A 0.12-mm field of an H&E-stained sentinel lymph node from a breast-cancer patient (whole-slide image), shown at about 40×.
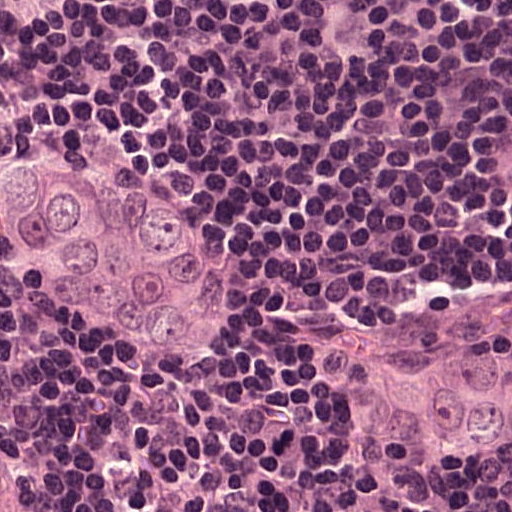
Outlines of two tumour regions, largest first (closed clockwise paths, crop pixels): region 1: (8, 150), (106, 173), (172, 209), (185, 237), (210, 252), (223, 321), (215, 346), (192, 364), (115, 372), (60, 343), (1, 289), (0, 158); region 2: (0, 447), (20, 466), (20, 470), (36, 479), (42, 485), (45, 485), (64, 501), (86, 511), (0, 511).
Tumour covers about 15% of the frame.